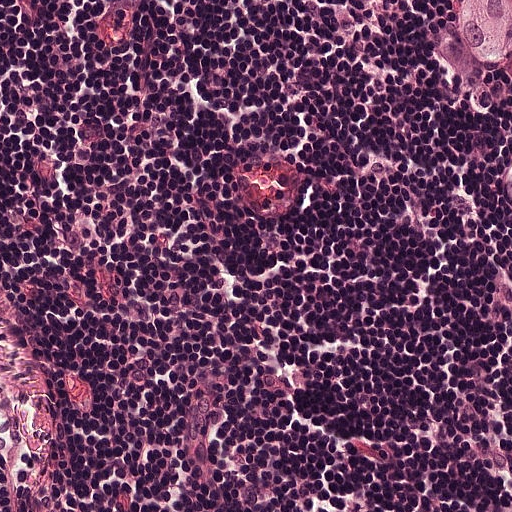
A 0.25-mm field of an H&E-stained sentinel lymph node from a breast-cancer patient (whole-slide image), shown at about 20×.
Metastatic tumour outline, simplified to 11 points and listed clockwise in crop pixels (x, y): (434, 0), (511, 0), (511, 251), (501, 248), (482, 192), (456, 174), (426, 174), (396, 158), (396, 140), (422, 76), (426, 20).
The annotated tumour makes up about 5% of the crop.